Question: 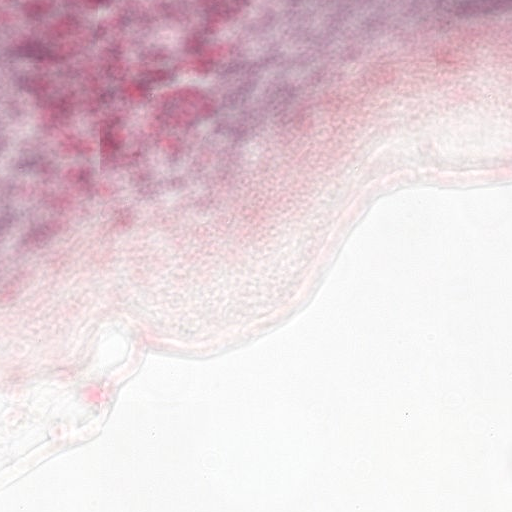
Which magnification is this H&E lymph node field most likely shown at?

Choices:
 (A) about 5×
 (B) about 10×
 (C) about 40×
 (D) about 20×
 (E) about 2.5×

Answer: (B) about 10×
A 0.5-mm field of an H&E-stained sentinel lymph node from a breast-cancer patient (whole-slide image), shown at about 10×.